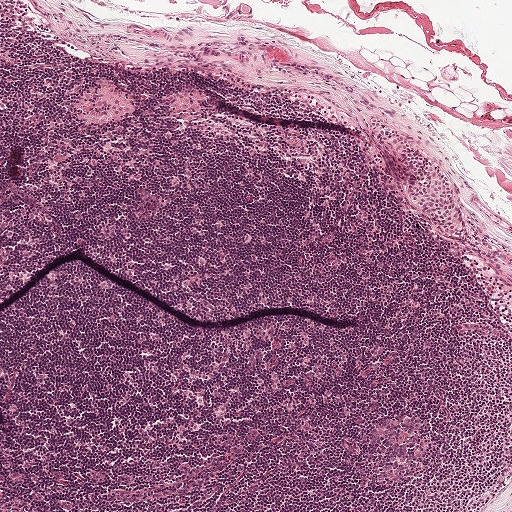
H&E-stained section of a sentinel lymph node (breast cancer), from a whole-slide image, viewed at about 5×: the field is about 1 mm across.
One metastatic tumour region; its boundary, reduced to 16 corners and listed clockwise: (376, 118), (386, 122), (404, 135), (450, 179), (460, 208), (465, 216), (468, 242), (466, 247), (454, 246), (442, 241), (423, 212), (413, 205), (401, 162), (390, 150), (381, 146), (370, 122).
Under 5% of this field is tumour.